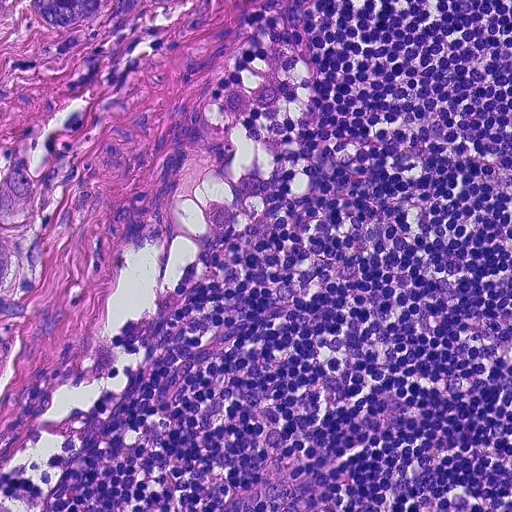
H&E-stained section of a sentinel lymph node (breast cancer), from a whole-slide image, viewed at about 20×: the field is about 0.23 mm across.
This field holds annotated metastatic tumour.
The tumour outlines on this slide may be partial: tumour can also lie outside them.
Metastatic tumour outline, simplified to 13 points and listed clockwise in crop pixels (x, y): (0, 0), (268, 0), (256, 40), (282, 44), (303, 80), (255, 132), (272, 175), (263, 196), (214, 244), (170, 224), (130, 251), (78, 360), (0, 465).
About 30% of the image area is annotated as tumour.